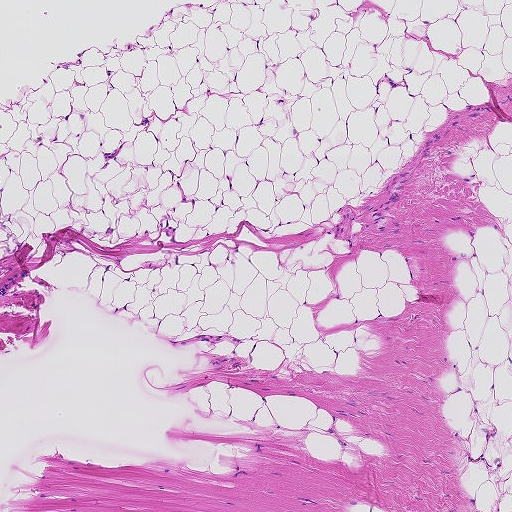
A 0.93-mm field of an H&E-stained sentinel lymph node from a breast-cancer patient (whole-slide image), shown at about 5×.
Question: Does this lymph node field contain metastatic tumour?
Answer: No. No metastatic tumour is outlined in this field.